Image:
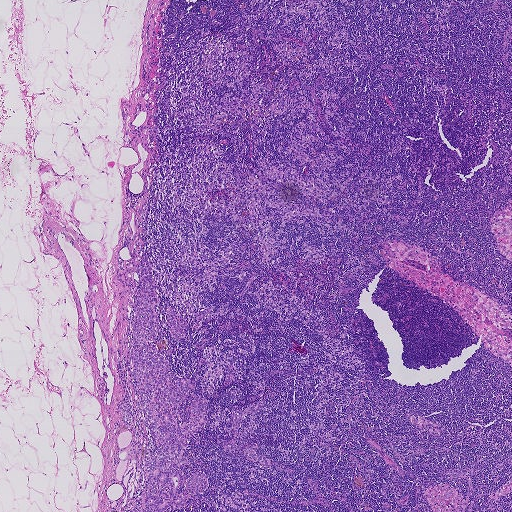
A 1.9-mm field of an H&E-stained sentinel lymph node from a breast-cancer patient (whole-slide image), shown at about 2.5×.
Question:
Which parts of this field are metastatic tumour?
Answer:
The outlined metastatic tumour's edge, as a closed clockwise path of 38 points: (145, 252), (158, 318), (166, 322), (168, 305), (188, 328), (177, 340), (161, 322), (157, 336), (170, 344), (164, 357), (174, 378), (196, 383), (179, 416), (188, 421), (194, 393), (208, 403), (200, 430), (186, 441), (189, 463), (179, 469), (185, 481), (202, 471), (207, 487), (191, 495), (185, 483), (177, 494), (186, 507), (178, 511), (174, 506), (128, 511), (156, 444), (136, 396), (128, 397), (132, 424), (114, 409), (126, 387), (132, 394), (132, 295).
About 5% of the image area is annotated as tumour.